Question: 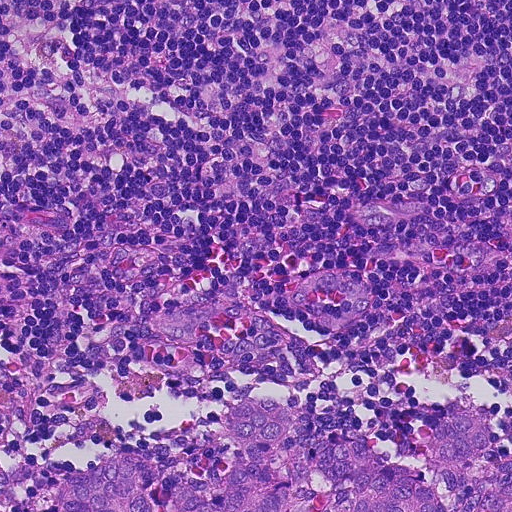
Lymph node section stained with H&E, from a whole-slide image of a breast-cancer sentinel node. Magnification about 20×, about 0.23 mm across the frame.
Roughly what share of this field is metastatic tumour?

Choices:
 (A) about 50% or more
 (B) about 10% to 20%
 (C) none: no tumour is outlined
 (D) about 25% to 45%
 (E) about 5% or less

Answer: (B) about 10% to 20%
About 15% of the field is tumour.
One metastatic tumour region; its boundary, reduced to 11 corners and listed clockwise: (276, 392), (401, 446), (450, 398), (486, 400), (501, 430), (511, 433), (511, 511), (0, 511), (0, 483), (152, 447), (242, 395).